Question: 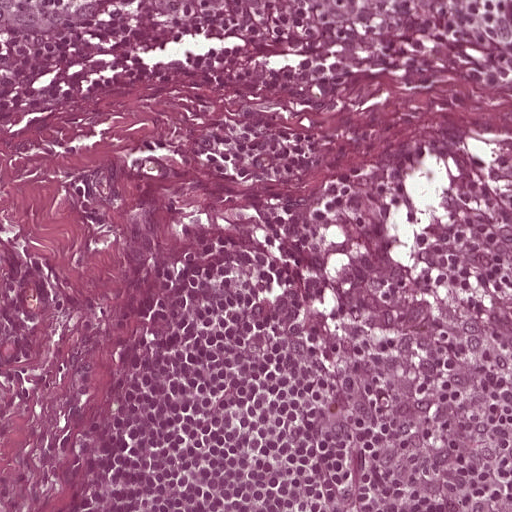
Which magnification is this H&E lymph node field most likely shown at?

Choices:
 (A) about 20×
 (B) about 5×
 (C) about 10×
 (D) about 40×
 (E) about 2.5×

Answer: (A) about 20×
This is a crop of a whole-slide image: an H&E-stained breast-cancer sentinel lymph node section at roughly 20× magnification (the crop spans about 0.25 mm).